Lymph node section stained with H&E, from a whole-slide image of a breast-cancer sentinel node. Magnification about 5×, about 1 mm across the frame.
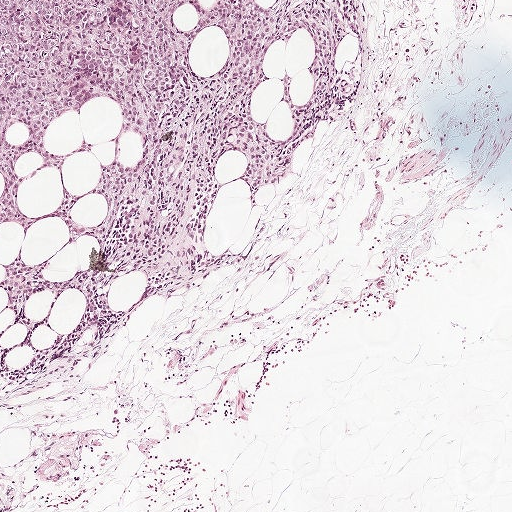
This field holds annotated metastatic tumour.
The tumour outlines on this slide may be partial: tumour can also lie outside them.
The outlined metastatic tumour's edge, as a closed clockwise path of 23 points: (0, 0), (357, 0), (335, 50), (339, 107), (289, 178), (253, 201), (242, 154), (218, 157), (203, 277), (156, 294), (116, 276), (117, 324), (2, 387), (0, 342), (15, 369), (35, 353), (2, 266), (20, 252), (64, 281), (98, 244), (57, 219), (24, 238), (0, 224).
The outline encloses seven non-tumour holes totalling about 20% of the region's area.
About 25% of the image area is annotated as tumour.